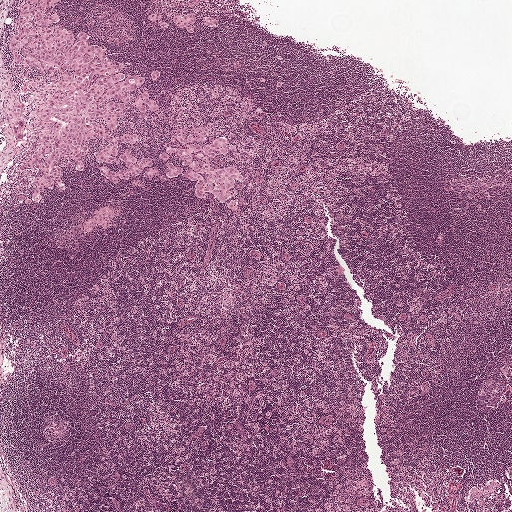
This is a crop of a whole-slide image: an H&E-stained breast-cancer sentinel lymph node section at roughly 2.5× magnification (the crop spans about 2.0 mm).
Metastatic tumour is annotated in this field.
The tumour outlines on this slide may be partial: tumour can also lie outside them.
Boundaries of six metastatic tumour regions, simplified and listed clockwise, largest first: region 1: (31, 0), (64, 0), (54, 10), (60, 17), (55, 25), (72, 31), (73, 44), (85, 31), (127, 77), (146, 79), (138, 94), (149, 92), (159, 112), (145, 116), (128, 104), (141, 140), (119, 150), (151, 156), (153, 165), (111, 183), (101, 168), (122, 172), (126, 165), (96, 158), (107, 144), (98, 138), (84, 159), (86, 171), (65, 166), (62, 192), (53, 184), (45, 202), (22, 204), (13, 191), (30, 175), (20, 168), (35, 150), (50, 83), (16, 65), (10, 40); region 2: (210, 126), (210, 134), (200, 142), (202, 147), (212, 146), (215, 139), (224, 137), (232, 149), (227, 154), (216, 153), (212, 165), (233, 166), (244, 179), (243, 182), (235, 180), (229, 191), (237, 202), (237, 208), (230, 210), (228, 201), (220, 200), (210, 192), (201, 199), (197, 198), (197, 184), (181, 175), (162, 182), (169, 162), (190, 168), (178, 154), (166, 160), (160, 154), (169, 147), (186, 148), (177, 137), (177, 129), (182, 129), (186, 137), (198, 128); region 3: (17, 107), (22, 108), (26, 126), (24, 138), (20, 140), (13, 134), (15, 120), (12, 112), (13, 109); region 4: (192, 14), (196, 18), (196, 22), (193, 25), (193, 32), (191, 33), (178, 27), (173, 22), (173, 18), (174, 17); region 5: (208, 16), (214, 17), (217, 19), (217, 24), (216, 27), (208, 27), (204, 25), (203, 20), (204, 18); region 6: (154, 12), (157, 12), (162, 15), (162, 19), (159, 22), (156, 22), (148, 19), (148, 17), (149, 15), (154, 16), (155, 15), (154, 13).
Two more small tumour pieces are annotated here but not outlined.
About 10% of the image area is annotated as tumour.